A 0.5-mm field of an H&E-stained sentinel lymph node from a breast-cancer patient (whole-slide image), shown at about 10×.
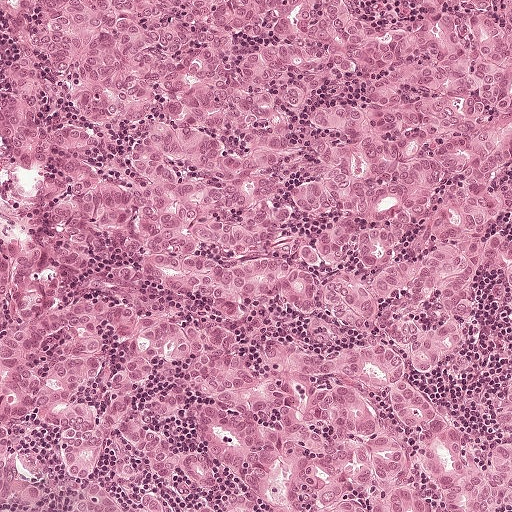
Metastatic tumour is annotated in this field.
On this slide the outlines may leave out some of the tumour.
Boundaries of three metastatic tumour regions, simplified and listed clockwise, largest first: region 1: (0, 0), (511, 0), (511, 157), (500, 182), (510, 218), (487, 247), (476, 341), (434, 366), (411, 365), (311, 312), (266, 304), (208, 315), (122, 261), (44, 238), (32, 199), (39, 178), (90, 161), (101, 184), (122, 187), (146, 118), (82, 118); region 2: (511, 389), (511, 511), (496, 494), (492, 494), (482, 471), (486, 451), (493, 442), (496, 408), (500, 401); region 3: (508, 242), (509, 247), (511, 251), (511, 315), (508, 304), (506, 298), (505, 297), (501, 290), (499, 290), (498, 289), (496, 289), (494, 283), (494, 256), (494, 254), (496, 254), (496, 251), (498, 250), (499, 247), (500, 247), (501, 243).
About 55% of the image area is annotated as tumour.